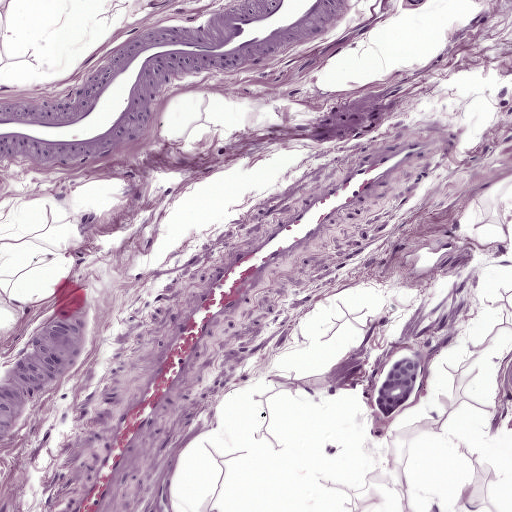
This is a crop of a whole-slide image: an H&E-stained breast-cancer sentinel lymph node section at roughly 10× magnification (the crop spans about 0.5 mm).
The outlined metastatic tumour's edge, as a closed clockwise path of 8 points: (404, 356), (418, 360), (420, 375), (413, 396), (386, 416), (378, 415), (375, 396), (382, 371).
Under 5% of the image area is annotated as tumour.